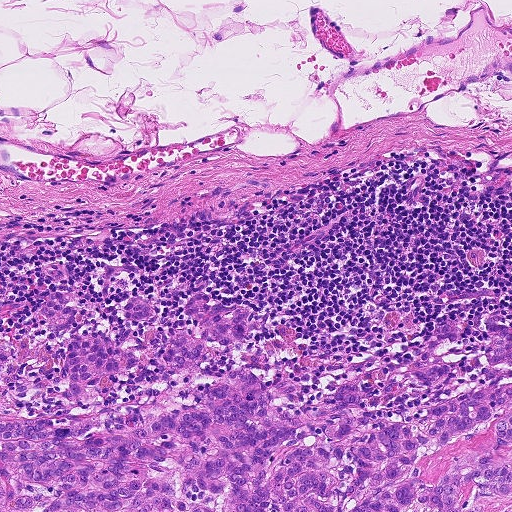
This is a crop of a whole-slide image: an H&E-stained breast-cancer sentinel lymph node section at roughly 10× magnification (the crop spans about 0.46 mm).
Question: Is any metastatic breast cancer visible in this crop?
Answer: Yes.
Boundaries of three metastatic tumour regions, simplified and listed clockwise, largest first: region 1: (508, 308), (511, 511), (0, 511), (0, 408), (148, 419), (199, 401), (266, 348), (252, 374), (289, 376), (299, 386), (290, 402), (303, 403), (381, 366), (450, 314), (461, 331), (438, 347), (452, 374), (442, 394), (474, 384), (487, 312); region 2: (48, 287), (63, 292), (67, 307), (86, 312), (79, 328), (107, 336), (123, 330), (121, 312), (130, 296), (148, 296), (165, 328), (200, 335), (183, 302), (198, 293), (266, 315), (245, 343), (141, 386), (133, 374), (104, 378), (79, 397), (56, 378), (54, 333), (32, 312); region 3: (0, 144), (6, 147), (11, 162), (21, 174), (34, 179), (19, 176), (0, 170).
About 30% of the image area is annotated as tumour.